Lymph node section stained with H&E, from a whole-slide image of a breast-cancer sentinel node. Magnification about 10×, about 0.5 mm across the frame.
Question: 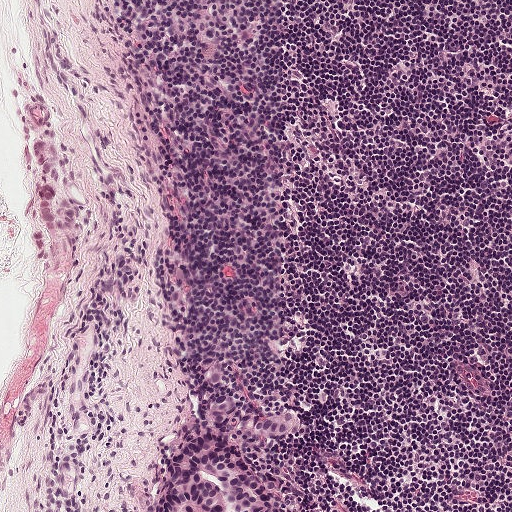
What fraction of the image area is metastatic tumour?

Choices:
 (A) none: no tumour is outlined
 (B) about 10% to 20%
 (C) about 5% or less
 (D) about 25% to 45%
 (E) about 50% or more

Answer: (C) about 5% or less
About 5% of the field is tumour.
Metastatic tumour outline, simplified to 16 points and listed clockwise in crop pixels (x, y): (227, 360), (250, 396), (266, 406), (292, 408), (304, 416), (301, 437), (285, 444), (281, 458), (284, 481), (297, 498), (298, 511), (154, 511), (187, 432), (203, 409), (203, 388), (212, 370).